Question: 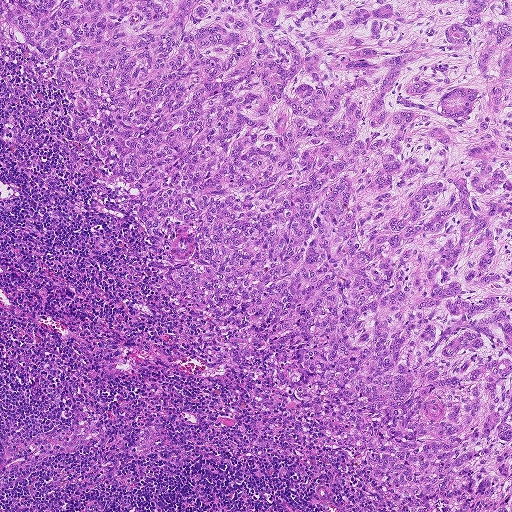
Lymph node section stained with H&E, from a whole-slide image of a breast-cancer sentinel node. Magnification about 5×, about 0.93 mm across the frame.
What fraction of the image area is metastatic tumour?

Choices:
 (A) about 10% to 20%
 (B) about 25% to 45%
 (C) about 5% or less
 (D) about 50% or more
 (E) none: no tumour is outlined

Answer: (D) about 50% or more
About 65% of the field is tumour.
Metastatic tumour outline, simplified to 21 points and listed clockwise in crop pixels (x, y): (0, 0), (511, 0), (511, 511), (393, 511), (344, 419), (276, 386), (281, 356), (219, 362), (209, 326), (163, 292), (194, 256), (191, 229), (169, 216), (143, 236), (138, 188), (109, 179), (74, 141), (76, 92), (54, 83), (63, 51), (42, 59).
Question: 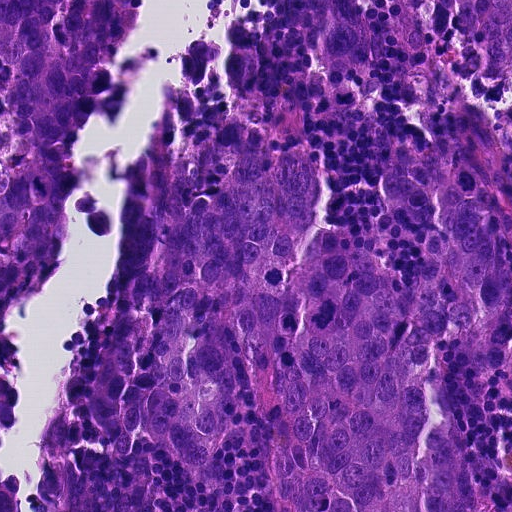
This is a crop of a whole-slide image: an H&E-stained breast-cancer sentinel lymph node section at roughly 20× magnification (the crop spans about 0.23 mm).
What fraction of the image area is metastatic tumour?

Choices:
 (A) about 5% or less
 (B) about 50% or more
 (C) about 10% to 20%
 (D) about 25% to 45%
 (E) none: no tumour is outlined

Answer: (B) about 50% or more
About 65% of the field is tumour.
Four metastatic tumour regions, each outlined as a closed clockwise path in crop pixels (x, y), largest first: region 1: (346, 2), (499, 114), (511, 511), (275, 511), (238, 425), (170, 466), (147, 431), (96, 418), (135, 210), (254, 90), (299, 106), (345, 238), (411, 276), (421, 250), (374, 180), (406, 80), (329, 61), (320, 8); region 2: (0, 0), (140, 0), (138, 18), (83, 133), (56, 258), (28, 288), (8, 326), (16, 410), (0, 424); region 3: (428, 0), (511, 0), (511, 76), (492, 76), (440, 8); region 4: (0, 466), (10, 482), (21, 511), (0, 511).
Question: 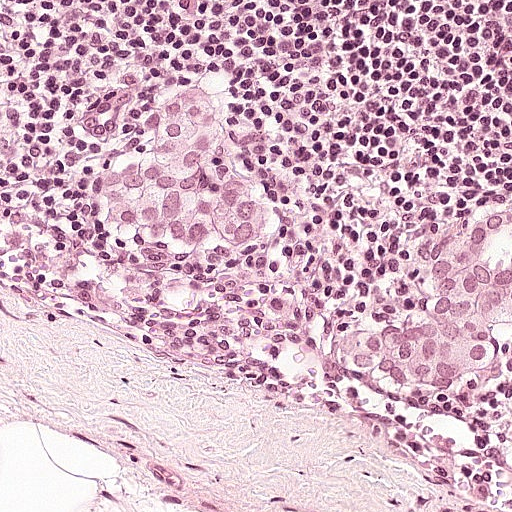
This is a crop of a whole-slide image: an H&E-stained breast-cancer sentinel lymph node section at roughly 20× magnification (the crop spans about 0.25 mm).
What fraction of the image area is metastatic tumour?

Choices:
 (A) about 5% or less
 (B) about 25% to 45%
 (C) none: no tumour is outlined
 (D) about 50% or more
 (E) about 10% to 20%

Answer: (E) about 10% to 20%
About 15% of the field is tumour.
Boundaries of two metastatic tumour regions, simplified and listed clockwise, largest first: region 1: (511, 208), (511, 330), (491, 338), (497, 368), (484, 375), (460, 374), (424, 396), (406, 398), (322, 366), (326, 320), (416, 294), (424, 228), (470, 212); region 2: (174, 78), (199, 83), (205, 102), (224, 116), (256, 206), (256, 230), (238, 248), (226, 249), (196, 238), (156, 244), (132, 241), (119, 224), (90, 208), (86, 194), (96, 160), (138, 140), (136, 96).
Question: 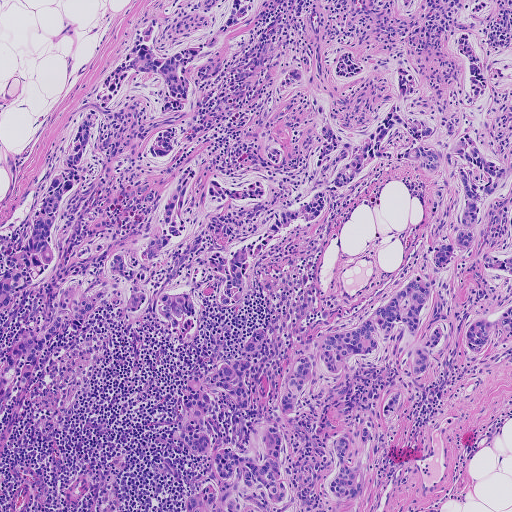
Lymph node section stained with H&E, from a whole-slide image of a breast-cancer sentinel node. Magnification about 5×, about 0.93 mm across the frame.
What fraction of the image area is metastatic tumour?

Choices:
 (A) about 50% or more
 (B) none: no tumour is outlined
 (C) about 25% to 45%
 (D) about 5% or less
 (E) about 10% to 20%

Answer: (A) about 50% or more
About 60% of the field is tumour.
Tumour region outline (a closed clockwise path, crop pixels): (170, 0), (420, 0), (430, 24), (494, 0), (493, 44), (511, 40), (511, 339), (460, 345), (368, 460), (356, 511), (186, 511), (209, 472), (176, 434), (193, 375), (268, 332), (247, 380), (274, 422), (294, 355), (364, 322), (452, 236), (461, 183), (435, 216), (434, 177), (383, 158), (275, 236), (236, 303), (218, 306), (217, 282), (195, 289), (185, 342), (118, 286), (0, 398), (55, 282), (0, 311), (8, 254), (99, 85).